Question: 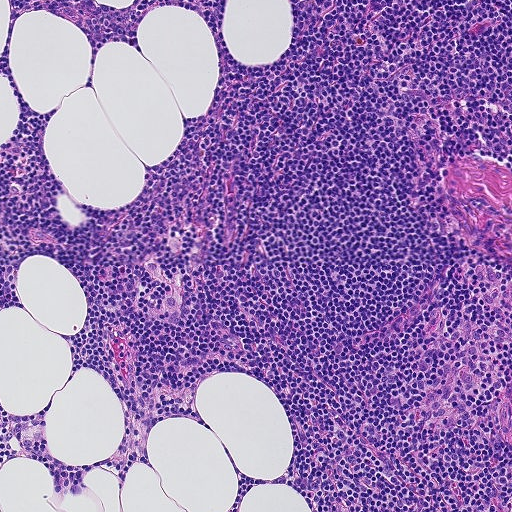
This is a crop of a whole-slide image: an H&E-stained breast-cancer sentinel lymph node section at roughly 10× magnification (the crop spans about 0.46 mm).
About how much of this crop is taken up by metastatic carcinoma?

Choices:
 (A) about 10% to 20%
 (B) about 50% or more
 (C) about 25% to 45%
 (D) about 5% or less
 (E) none: no tumour is outlined

Answer: (E) none: no tumour is outlined
No metastatic tumour is outlined in this field.